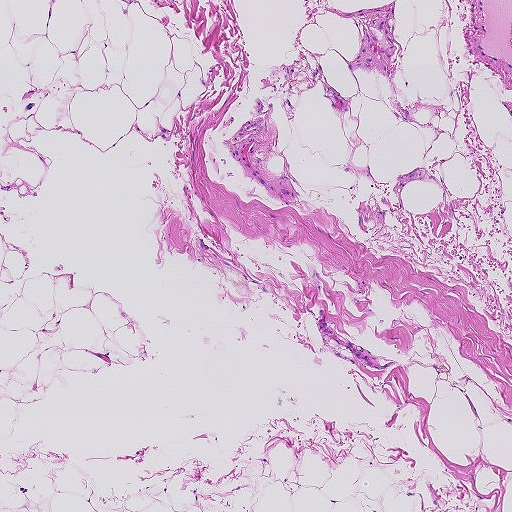
Lymph node section stained with H&E, from a whole-slide image of a breast-cancer sentinel node. Magnification about 5×, about 0.93 mm across the frame.